Image:
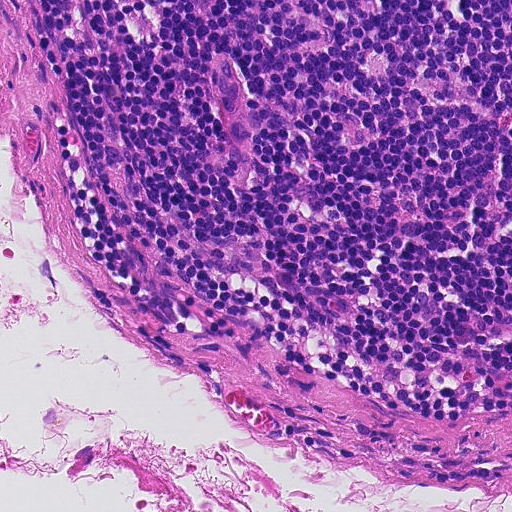
H&E-stained section of a sentinel lymph node (breast cancer), from a whole-slide image, viewed at about 20×: the field is about 0.23 mm across.
Question:
Is there metastatic carcinoma in this field?
Answer:
No, this field holds no outlined metastasis.